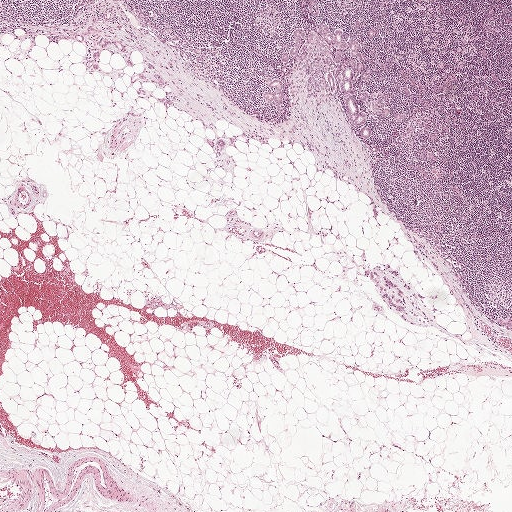
This is a crop of a whole-slide image: an H&E-stained breast-cancer sentinel lymph node section at roughly 2.5× magnification (the crop spans about 2.0 mm).
Outlines of four tumour regions, largest first (closed clockwise paths, crop pixels): region 1: (322, 24), (342, 31), (345, 41), (353, 37), (360, 40), (371, 77), (367, 83), (360, 83), (360, 88), (370, 96), (369, 101), (357, 100), (367, 116), (370, 137), (362, 137), (346, 120), (338, 90), (311, 98), (305, 93), (304, 78), (295, 69), (291, 83), (284, 91), (285, 113), (279, 113), (264, 102), (263, 89), (271, 88), (265, 81), (267, 76), (288, 83), (290, 67), (281, 60), (286, 52), (291, 61), (295, 29), (314, 29); region 2: (374, 91), (377, 93), (378, 92), (380, 92), (383, 95), (383, 98), (382, 102), (379, 104), (374, 104), (379, 108), (379, 112), (378, 112), (371, 110), (368, 111), (367, 110), (367, 104), (369, 102), (374, 99), (372, 94); region 3: (501, 318), (511, 318), (511, 333), (501, 326), (499, 321), (499, 319); region 4: (309, 0), (315, 0), (319, 7), (319, 15), (315, 16), (311, 14), (308, 8).
Region 4 encloses a non-tumour hole of about 20% of its area.
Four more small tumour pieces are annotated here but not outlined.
Tumour covers about 5% of the frame.